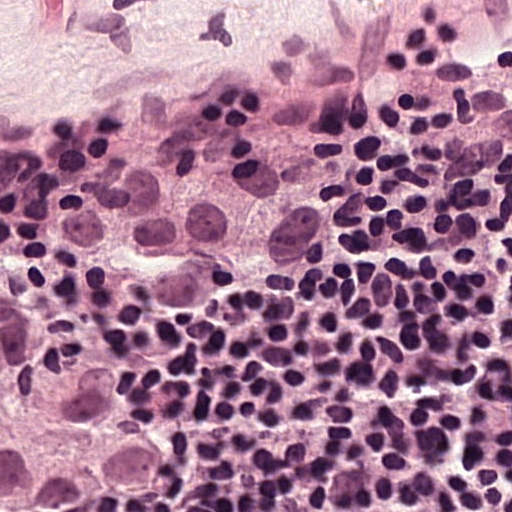
A 0.12-mm field of an H&E-stained sentinel lymph node from a breast-cancer patient (whole-slide image), shown at about 40×.
Metastatic tumour is annotated in this field.
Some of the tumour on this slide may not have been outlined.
Outlines of two tumour regions, largest first (closed clockwise paths, crop pixels): region 1: (255, 138), (292, 154), (341, 199), (334, 272), (273, 281), (162, 315), (45, 240), (58, 193), (136, 159), (196, 161); region 2: (0, 280), (77, 306), (125, 368), (141, 406), (176, 439), (178, 470), (154, 506), (117, 501), (86, 511), (0, 511).
About 25% of the image area is annotated as tumour.